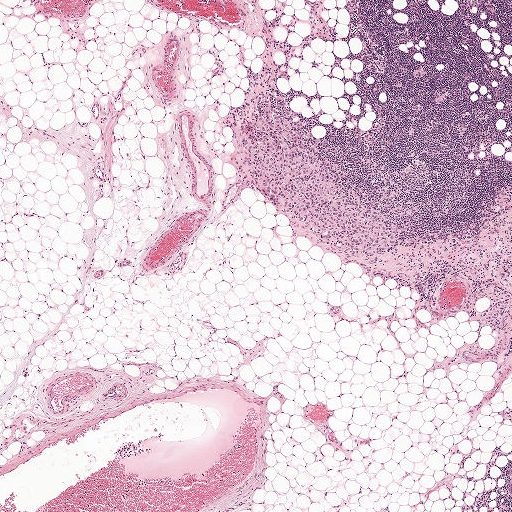
This is a crop of a whole-slide image: an H&E-stained breast-cancer sentinel lymph node section at roughly 2.5× magnification (the crop spans about 2.0 mm).
Question: Trace the edge of each tumour region in this crop, as (x, y) pixel points.
Answer: Boundaries of four metastatic tumour regions, simplified and listed clockwise, largest first: region 1: (270, 90), (285, 93), (309, 136), (349, 172), (362, 196), (396, 204), (401, 240), (396, 248), (365, 253), (309, 238), (242, 175), (234, 149), (251, 102); region 2: (499, 485), (502, 486), (505, 493), (508, 511), (463, 511), (460, 510), (459, 506), (464, 501), (469, 502), (474, 500), (477, 492), (481, 488); region 3: (505, 291), (511, 294), (511, 325), (488, 325), (483, 323), (478, 312), (486, 308), (491, 300), (499, 292); region 4: (464, 234), (468, 234), (469, 234), (470, 234), (470, 238), (468, 240), (460, 241), (455, 245), (453, 245), (450, 245), (447, 244), (448, 240), (450, 238), (454, 237), (457, 238), (460, 237).
Tumour covers about 5% of the frame.